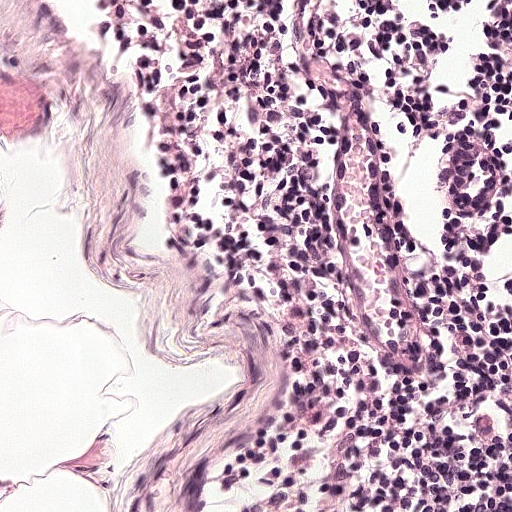
Lymph node section stained with H&E, from a whole-slide image of a breast-cancer sentinel node. Magnification about 20×, about 0.25 mm across the frame.